H&E-stained section of a sentinel lymph node (breast cancer), from a whole-slide image, viewed at about 2.5×: the field is about 2.0 mm across.
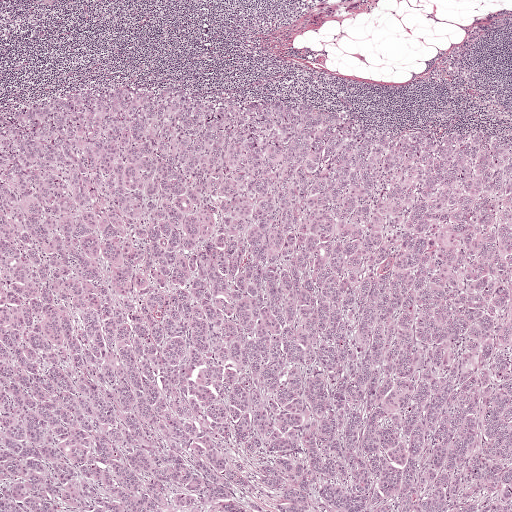
One metastatic tumour region; its boundary, reduced to 7 corners and listed clockwise: (122, 85), (313, 106), (372, 128), (511, 135), (511, 511), (0, 511), (3, 115).
About 80% of the image area is annotated as tumour.